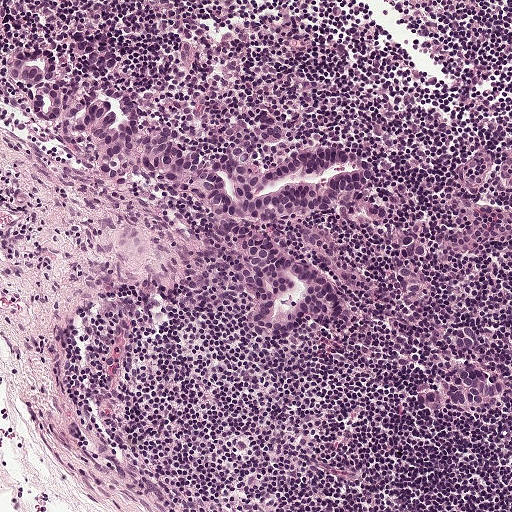
H&E-stained section of a sentinel lymph node (breast cancer), from a whole-slide image, viewed at about 10×: the field is about 0.5 mm across.
Question: Where is the metastatic tumour in this field?
Answer: Outlines of three tumour regions, largest first (closed clockwise paths, crop pixels): region 1: (9, 49), (50, 49), (50, 75), (65, 90), (98, 83), (125, 88), (138, 122), (158, 124), (186, 148), (241, 147), (254, 158), (338, 140), (372, 153), (378, 164), (376, 180), (331, 204), (284, 220), (253, 219), (248, 226), (260, 226), (328, 275), (344, 310), (337, 319), (300, 317), (286, 327), (240, 320), (238, 286), (206, 245), (199, 208), (161, 177), (114, 184), (96, 168), (96, 141), (85, 129), (65, 117), (29, 114), (22, 85), (4, 72); region 2: (463, 358), (472, 363), (488, 367), (492, 370), (499, 386), (492, 401), (444, 400), (426, 405), (410, 398), (412, 393), (415, 390), (426, 388), (443, 382), (449, 362), (452, 360), (457, 361); region 3: (298, 222), (302, 222), (307, 225), (311, 224), (320, 228), (332, 246), (349, 264), (354, 273), (354, 287), (348, 287), (338, 280), (328, 268), (320, 262), (314, 251), (298, 240), (291, 232).
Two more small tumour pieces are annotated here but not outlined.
The annotated tumour makes up about 15% of the crop.